A 1-mm field of an H&E-stained sentinel lymph node from a breast-cancer patient (whole-slide image), shown at about 5×.
Image:
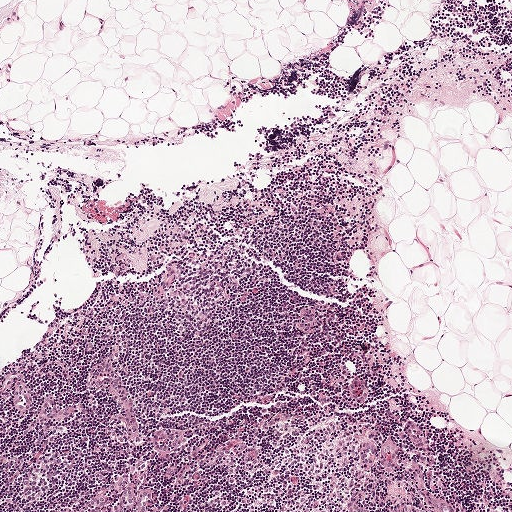
Question:
Does this lymph node field contain metastatic tumour?
Answer:
No. No metastatic tumour is outlined in this field.